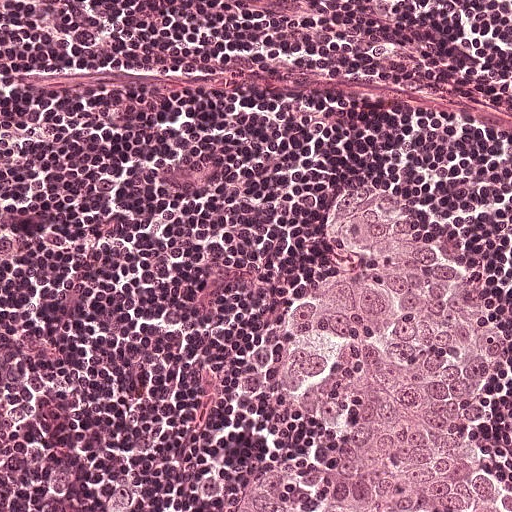
H&E-stained section of a sentinel lymph node (breast cancer), from a whole-slide image, viewed at about 20×: the field is about 0.25 mm across.
Metastatic tumour outline, simplified to 13 points and listed clockwise in crop pixels (x, y): (343, 165), (382, 165), (420, 185), (480, 282), (511, 376), (511, 511), (220, 511), (274, 473), (288, 447), (294, 422), (260, 353), (260, 308), (326, 174).
About 25% of the image area is annotated as tumour.